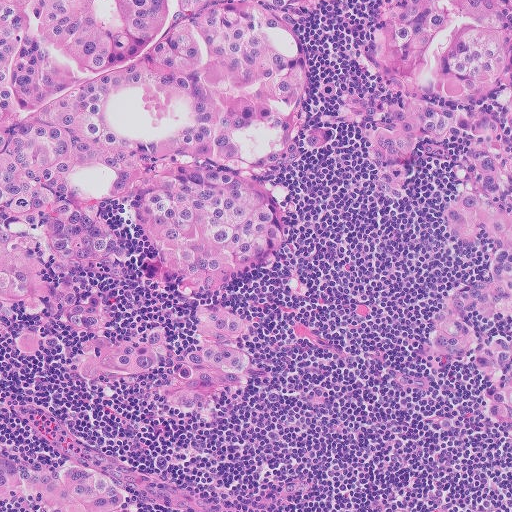
Lymph node section stained with H&E, from a whole-slide image of a breast-cancer sentinel node. Magnification about 10×, about 0.51 mm across the frame.
Three metastatic tumour regions, each outlined as a closed clockwise path in crop pixels (x, y), largest first: region 1: (0, 0), (326, 0), (286, 148), (288, 204), (242, 308), (248, 363), (206, 401), (150, 403), (41, 364), (0, 369); region 2: (378, 0), (511, 0), (511, 441), (411, 356), (442, 247), (419, 194), (365, 208), (342, 156), (287, 149), (320, 103), (363, 69); region 3: (0, 441), (26, 447), (140, 502), (144, 511), (0, 511).
About 65% of this field is tumour.